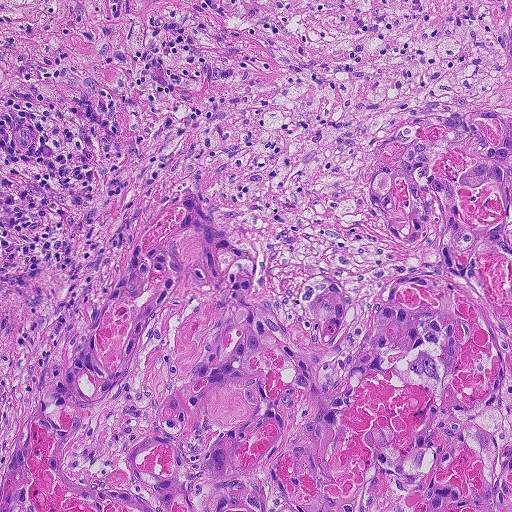
A 0.46-mm field of an H&E-stained sentinel lymph node from a breast-cancer patient (whole-slide image), shown at about 10×.
Two metastatic tumour regions, each outlined as a closed clockwise path in crop pixels (x, y), largest first: region 1: (438, 101), (510, 114), (511, 511), (0, 511), (0, 467), (18, 429), (77, 352), (141, 221), (176, 186), (209, 196), (230, 240), (258, 249), (285, 299), (328, 271), (355, 304), (435, 258), (440, 237), (420, 250), (396, 244), (364, 208), (376, 137); region 2: (508, 0), (511, 0), (511, 81), (506, 75), (498, 50), (496, 24), (506, 2).
About 55% of the image area is annotated as tumour.